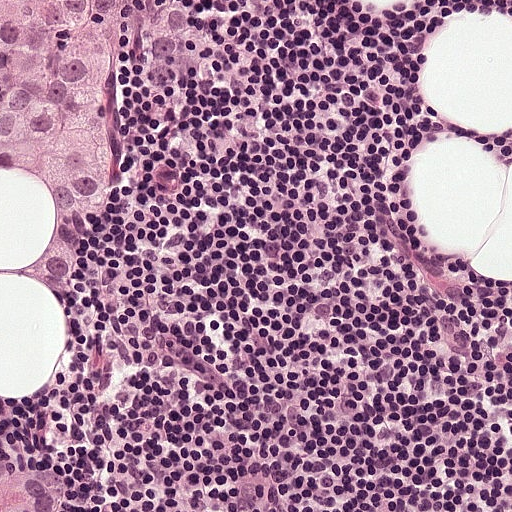
This is a crop of a whole-slide image: an H&E-stained breast-cancer sentinel lymph node section at roughly 20× magnification (the crop spans about 0.25 mm).
Question: Trace the edge of each tumour region in this crop, as (x, y) pixel points.
Answer: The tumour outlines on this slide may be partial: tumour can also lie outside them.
Outlines of two tumour regions, largest first (closed clockwise paths, crop pixels): region 1: (0, 0), (175, 0), (195, 12), (210, 40), (178, 100), (146, 93), (132, 44), (116, 58), (110, 106), (115, 165), (71, 272), (68, 307), (21, 274), (0, 275); region 2: (6, 448), (17, 465), (54, 464), (69, 486), (58, 511), (0, 511), (0, 449).
The annotated tumour makes up about 15% of the crop.